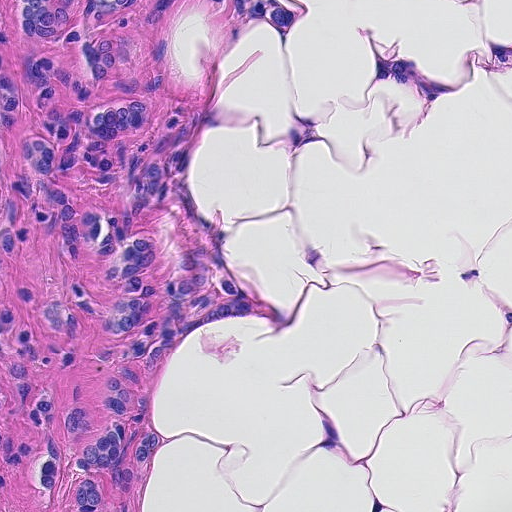
A 0.23-mm field of an H&E-stained sentinel lymph node from a breast-cancer patient (whole-slide image), shown at about 20×.
Metastatic tumour outline, simplified to 22 points and listed clockwise in crop pixels (x, y): (0, 0), (186, 0), (164, 40), (164, 72), (189, 111), (186, 203), (235, 287), (263, 312), (194, 330), (154, 378), (146, 511), (59, 511), (66, 448), (58, 419), (95, 331), (95, 300), (88, 270), (83, 324), (55, 335), (34, 313), (46, 250), (0, 255).
Tumour covers about 30% of the frame.